Question: 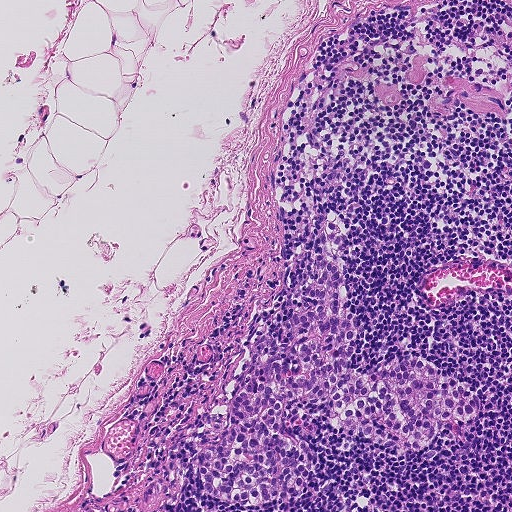
A 0.46-mm field of an H&E-stained sentinel lymph node from a breast-cancer patient (whole-slide image), shown at about 10×.
Estimate the proportion of this field that is metastatic tumour.

Choices:
 (A) about 50% or more
 (B) about 10% to 20%
 (C) none: no tumour is outlined
 (D) about 25% to 45%
 (E) about 5% or less

Answer: (B) about 10% to 20%
About 15% of the field is tumour.
Metastatic tumour outline, simplified to 22 points and listed clockwise in crop pixels (x, y): (330, 210), (346, 230), (349, 365), (363, 376), (419, 357), (473, 385), (479, 410), (405, 456), (359, 434), (335, 450), (323, 424), (290, 507), (217, 502), (200, 482), (200, 445), (227, 422), (242, 343), (265, 324), (289, 341), (291, 298), (315, 309), (303, 290).